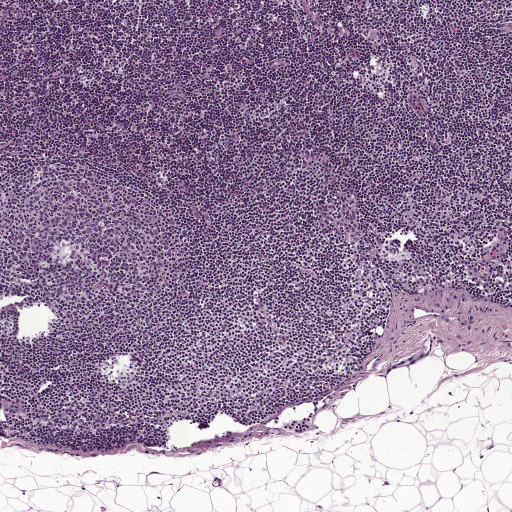
H&E-stained section of a sentinel lymph node (breast cancer), from a whole-slide image, viewed at about 5×: the field is about 1 mm across.